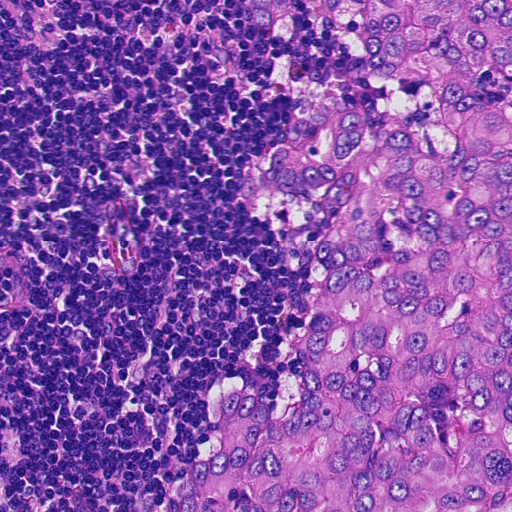
This is a crop of a whole-slide image: an H&E-stained breast-cancer sentinel lymph node section at roughly 20× magnification (the crop spans about 0.23 mm).
One metastatic tumour region; its boundary, reduced to 18 corners and listed clockwise: (220, 0), (511, 0), (511, 511), (169, 511), (194, 462), (205, 396), (236, 370), (276, 381), (320, 302), (321, 281), (302, 266), (307, 235), (266, 186), (272, 147), (326, 84), (392, 96), (341, 24), (256, 25).
Tumour covers about 45% of the frame.